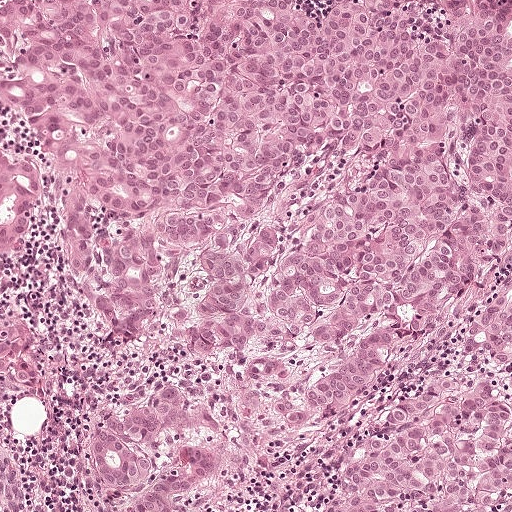
Lymph node section stained with H&E, from a whole-slide image of a breast-cancer sentinel node. Magnification about 10×, about 0.5 mm across the frame.
Metastatic tumour is annotated in this field.
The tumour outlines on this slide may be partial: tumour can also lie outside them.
Outlines of two tumour regions, largest first (closed clockwise paths, crop pixels): region 1: (4, 0), (295, 0), (298, 13), (317, 13), (342, 0), (399, 0), (414, 28), (412, 84), (364, 161), (351, 169), (331, 144), (296, 165), (256, 220), (190, 258), (160, 334), (110, 346), (55, 287), (63, 174), (4, 115); region 2: (511, 292), (511, 511), (327, 511), (354, 438), (439, 372), (458, 370), (481, 380), (489, 370), (458, 348), (460, 325), (497, 294).
About 45% of the image area is annotated as tumour.